Question: 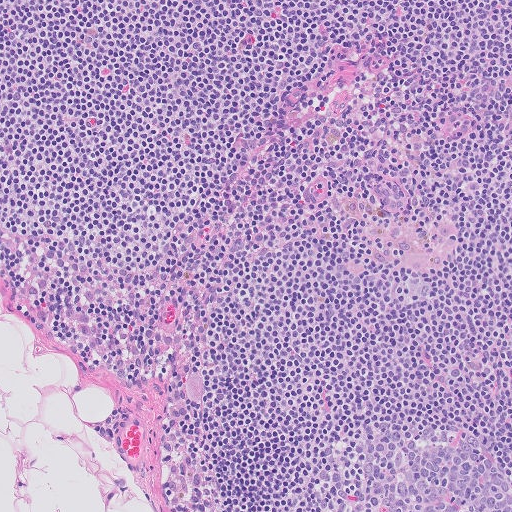
H&E-stained section of a sentinel lymph node (breast cancer), from a whole-slide image, viewed at about 10×: the field is about 0.51 mm across.
Estimate the proportion of this field that is metastatic tumour.

Choices:
 (A) about 10% to 20%
 (B) about 25% to 45%
 (C) none: no tumour is outlined
 (D) about 50% or more
 (E) about 5% or less

Answer: (E) about 5% or less
Under 5% of the field is tumour.
The outlined metastatic tumour's edge, as a closed clockwise path of 9 points: (196, 366), (204, 371), (205, 388), (202, 399), (193, 403), (186, 401), (183, 393), (185, 379), (191, 369).